This is a crop of a whole-slide image: an H&E-stained breast-cancer sentinel lymph node section at roughly 20× magnification (the crop spans about 0.25 mm).
Image:
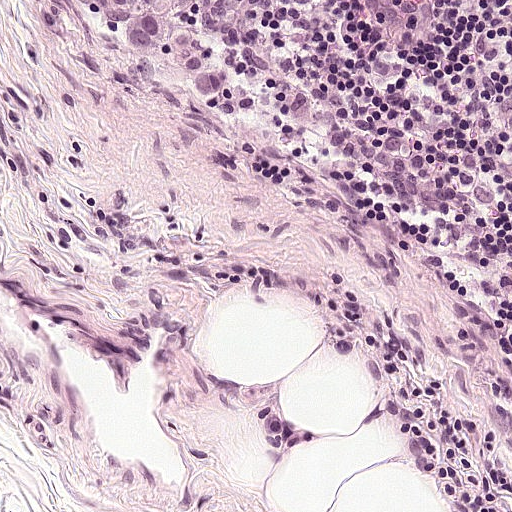
Question:
Trace the edge of each tumour region in this crop, as (x, y) pixel points.
Answer:
One metastatic tumour region; its boundary, reduced to 12 corners and listed clockwise: (257, 0), (270, 45), (310, 93), (314, 120), (302, 126), (275, 122), (255, 101), (230, 114), (190, 112), (144, 72), (98, 46), (68, 1).
About 5% of this field is tumour.